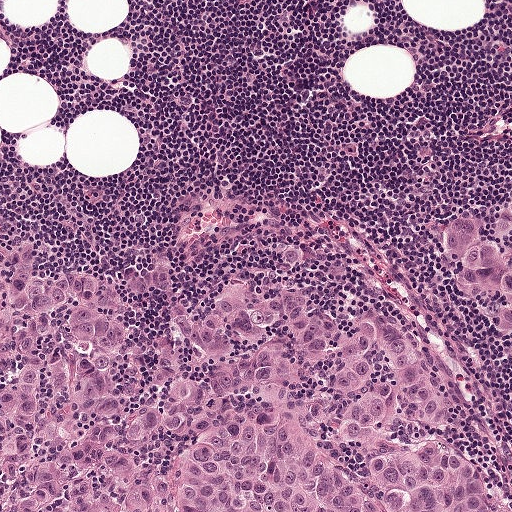
H&E-stained section of a sentinel lymph node (breast cancer), from a whole-slide image, viewed at about 10×: the field is about 0.5 mm across.
Outlines of two tumour regions, largest first (closed clockwise paths, crop pixels): region 1: (0, 246), (37, 251), (47, 274), (118, 280), (180, 260), (198, 298), (214, 298), (231, 274), (262, 268), (275, 248), (306, 247), (314, 288), (355, 292), (440, 364), (511, 511), (0, 511); region 2: (511, 204), (511, 356), (496, 324), (459, 297), (433, 244), (436, 227), (452, 214), (487, 216).
About 45% of this field is tumour.